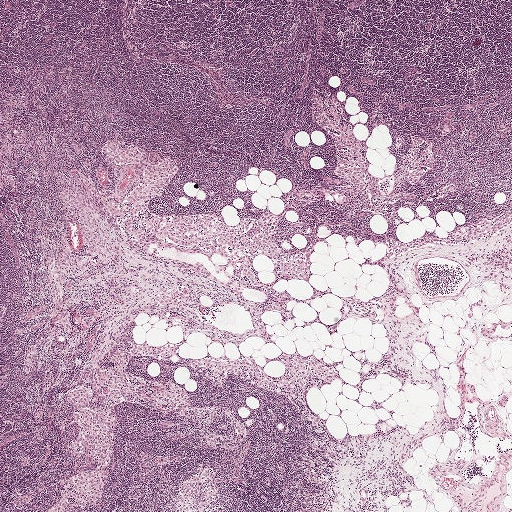
Lymph node section stained with H&E, from a whole-slide image of a breast-cancer sentinel node. Magnification about 2.5×, about 2.0 mm across the frame.
Metastatic tumour outline, simplified to 18 points and listed clockwise in crop pixels (x, y): (66, 178), (87, 191), (97, 203), (104, 228), (108, 234), (110, 234), (104, 249), (97, 246), (90, 251), (86, 250), (83, 246), (81, 223), (73, 217), (66, 207), (55, 200), (60, 193), (60, 186), (57, 180).
The annotated tumour makes up under 5% of the crop.